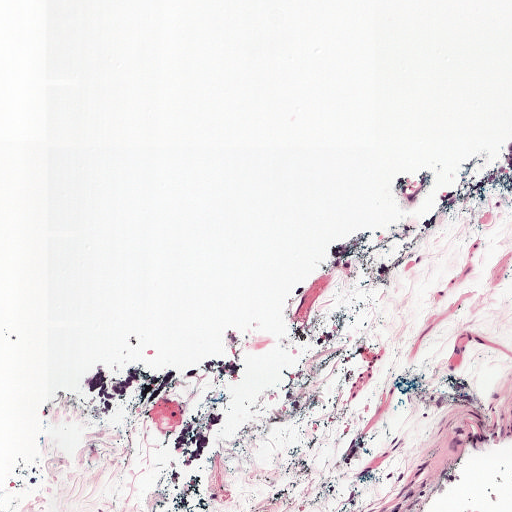
A 0.5-mm field of an H&E-stained sentinel lymph node from a breast-cancer patient (whole-slide image), shown at about 10×.
Question: Which parts of this field are metastatic tumour?
Answer: Boundaries of four metastatic tumour regions, simplified and listed clockwise, largest first: region 1: (227, 406), (214, 440), (183, 480), (170, 483), (173, 440), (188, 416); region 2: (104, 362), (116, 373), (144, 364), (144, 380), (104, 414), (80, 387), (93, 366); region 3: (511, 124), (511, 175), (473, 187), (496, 142); region 4: (234, 355), (242, 380), (226, 378), (200, 378), (183, 374), (200, 360).
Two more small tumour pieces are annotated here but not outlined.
Tumour covers about 5% of the frame.